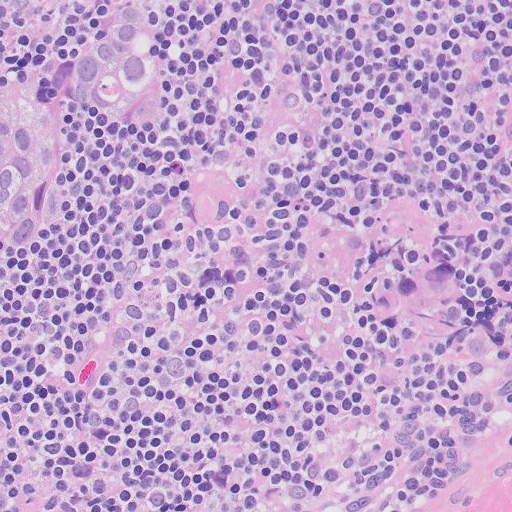
Lymph node section stained with H&E, from a whole-slide image of a breast-cancer sentinel node. Magnification about 20×, about 0.26 mm across the frame.
Three metastatic tumour regions, each outlined as a closed clockwise path in crop pixels (x, y), largest first: region 1: (114, 0), (154, 0), (170, 42), (176, 72), (174, 106), (160, 132), (134, 139), (108, 132), (85, 118), (69, 92), (82, 34); region 2: (31, 59), (58, 114), (60, 165), (43, 245), (17, 254), (0, 251), (0, 66); region 3: (451, 256), (462, 302), (386, 334), (365, 319), (376, 292), (396, 272), (421, 258).
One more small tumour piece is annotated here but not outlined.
About 10% of the image area is annotated as tumour.